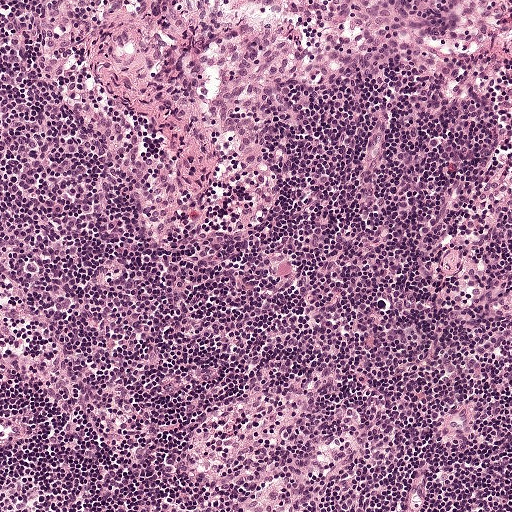
A 0.5-mm field of an H&E-stained sentinel lymph node from a breast-cancer patient (whole-slide image), shown at about 10×.
Question: Does this lymph node field contain metastatic tumour?
Answer: No: no metastatic tumour is outlined anywhere in this field.